A 2.0-mm field of an H&E-stained sentinel lymph node from a breast-cancer patient (whole-slide image), shown at about 2.5×.
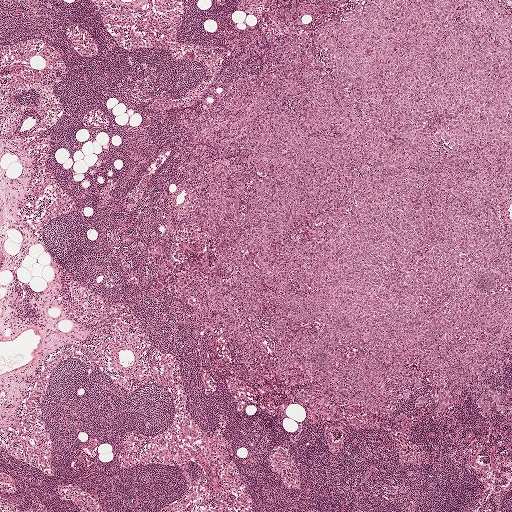
Outlines of two tumour regions, largest first (closed clockwise paths, crop pixels): region 1: (327, 0), (511, 0), (511, 368), (490, 384), (511, 417), (464, 386), (432, 416), (426, 377), (392, 414), (345, 404), (343, 428), (260, 397), (222, 329), (208, 347), (193, 299), (172, 305), (148, 259), (211, 83), (251, 33), (297, 33), (277, 7), (310, 29), (352, 5), (323, 17); region 2: (423, 395), (427, 396), (427, 404), (424, 407), (421, 408), (416, 408), (412, 404), (412, 400).
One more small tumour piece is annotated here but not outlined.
The annotated tumour makes up about 45% of the crop.